Question: 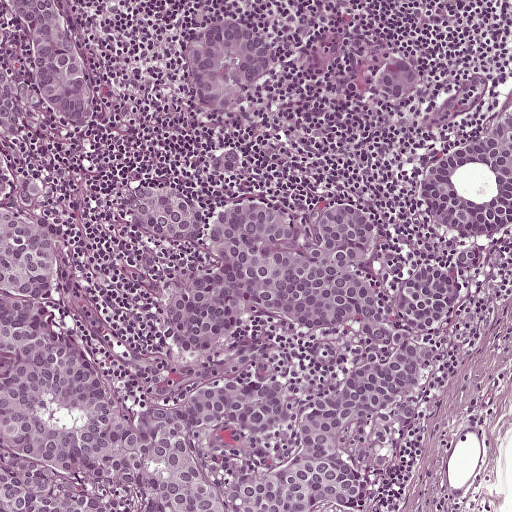
A 0.5-mm field of an H&E-stained sentinel lymph node from a breast-cancer patient (whole-slide image), shown at about 10×.
Roughly what share of this field is metastatic tumour?

Choices:
 (A) none: no tumour is outlined
 (B) about 10% to 20%
 (C) about 50% or more
 (D) about 25% to 45%
 (E) about 5% or less

Answer: (C) about 50% or more
About 55% of the field is tumour.
Outlines of two tumour regions, largest first (closed clockwise paths, crop pixels): region 1: (327, 0), (432, 0), (371, 21), (426, 80), (391, 121), (289, 88), (256, 118), (265, 194), (370, 196), (400, 262), (446, 236), (418, 167), (511, 96), (511, 218), (434, 383), (342, 431), (368, 486), (338, 506), (0, 511), (0, 152), (117, 404), (220, 374), (328, 386), (346, 345), (296, 328), (145, 359), (178, 253), (124, 238), (111, 188), (164, 181), (210, 208), (246, 140), (171, 68), (200, 22), (254, 24), (277, 72), (379, 107), (380, 55); region 2: (0, 0), (59, 0), (105, 124), (80, 133), (53, 133), (25, 130), (1, 118), (0, 78), (26, 75), (34, 56).